A 0.46-mm field of an H&E-stained sentinel lymph node from a breast-cancer patient (whole-slide image), shown at about 10×.
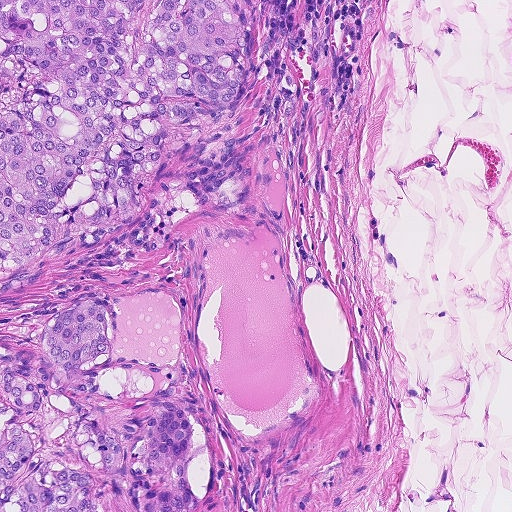
Question: Which parts of this field are metastatic tumour? Answer with the outline of each region, in pixels.
Answer: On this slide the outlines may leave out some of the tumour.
Outlines of two tumour regions, largest first (closed clockwise paths, crop pixels): region 1: (0, 0), (250, 0), (250, 53), (222, 127), (164, 153), (156, 189), (137, 213), (59, 243), (3, 289); region 2: (84, 299), (100, 299), (112, 309), (116, 340), (95, 380), (105, 392), (151, 399), (192, 422), (192, 511), (0, 511), (0, 337), (39, 356), (42, 325), (56, 316).
The annotated tumour makes up about 30% of the crop.